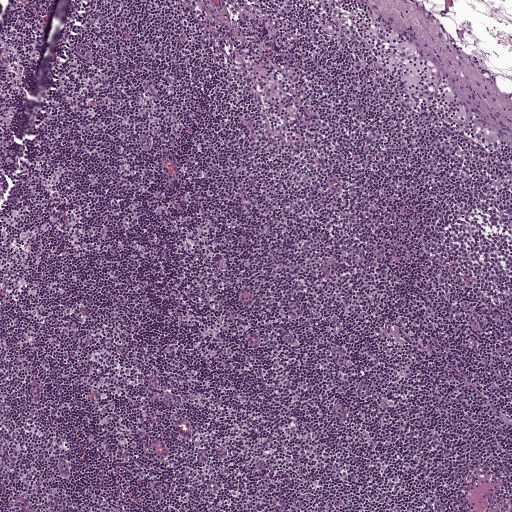
A 1-mm field of an H&E-stained sentinel lymph node from a breast-cancer patient (whole-slide image), shown at about 5×.